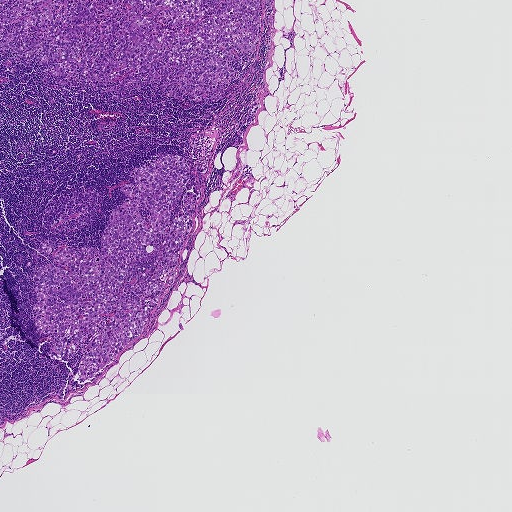
Lymph node section stained with H&E, from a whole-slide image of a breast-cancer sentinel node. Magnification about 2.5×, about 1.9 mm across the frame.
Three metastatic tumour regions, each outlined as a closed clockwise path in crop pixels (x, y), largest first: region 1: (0, 0), (260, 0), (256, 48), (234, 50), (233, 60), (225, 61), (235, 72), (231, 85), (221, 99), (202, 105), (167, 94), (172, 85), (104, 92), (114, 84), (100, 87), (78, 74), (51, 74), (34, 60), (24, 65), (22, 57), (5, 67), (17, 53), (2, 53); region 2: (185, 158), (190, 176), (170, 222), (186, 191), (198, 192), (174, 284), (141, 334), (81, 382), (95, 334), (53, 355), (59, 341), (38, 331), (32, 307), (38, 268), (58, 267), (60, 248), (100, 251), (132, 168); region 3: (44, 242), (46, 244), (48, 248), (51, 247), (52, 250), (50, 253), (47, 253), (40, 252), (37, 250), (39, 247), (41, 243).
About 15% of this field is tumour.